Question: 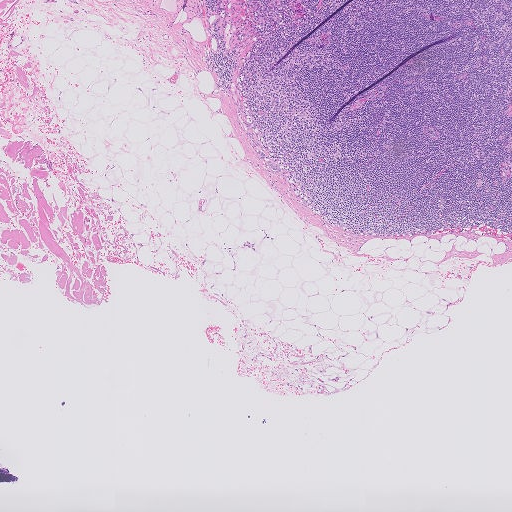
H&E-stained section of a sentinel lymph node (breast cancer), from a whole-slide image, viewed at about 2.5×: the field is about 2.0 mm across.
What fraction of the image area is metastatic tumour?

Choices:
 (A) about 25% to 45%
 (B) none: no tumour is outlined
 (C) about 5% or less
 (D) about 50% or more
 (E) about 10% to 20%

Answer: (C) about 5% or less
One metastatic tumour region; its boundary, reduced to 10 corners and listed clockwise: (266, 160), (270, 160), (272, 161), (280, 169), (280, 170), (280, 172), (277, 173), (272, 170), (266, 163), (265, 162).
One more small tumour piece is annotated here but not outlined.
Under 5% of the field is tumour.